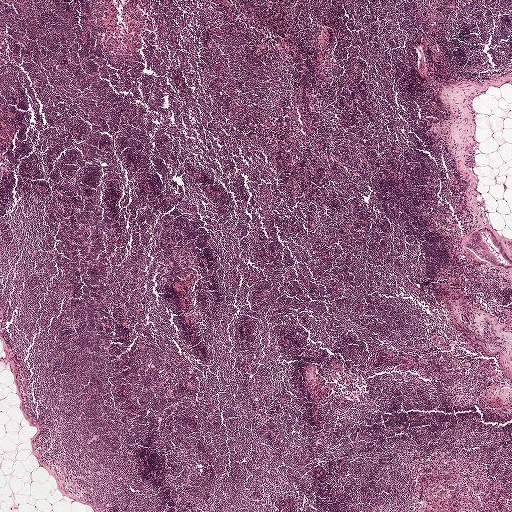
A 2.0-mm field of an H&E-stained sentinel lymph node from a breast-cancer patient (whole-slide image), shown at about 2.5×.
Question: Where is the metastatic tumour in this field? Give each region's outline as (x, y) pixel points.
Answer: Boundaries of two metastatic tumour regions, simplified and listed clockwise, largest first: region 1: (486, 227), (486, 232), (482, 235), (486, 249), (490, 255), (490, 261), (482, 261), (479, 256), (464, 246), (466, 240), (476, 231); region 2: (308, 363), (317, 365), (318, 371), (318, 377), (310, 382), (306, 381), (306, 373), (302, 368), (303, 365).
Tumour covers under 5% of the frame.